Question: 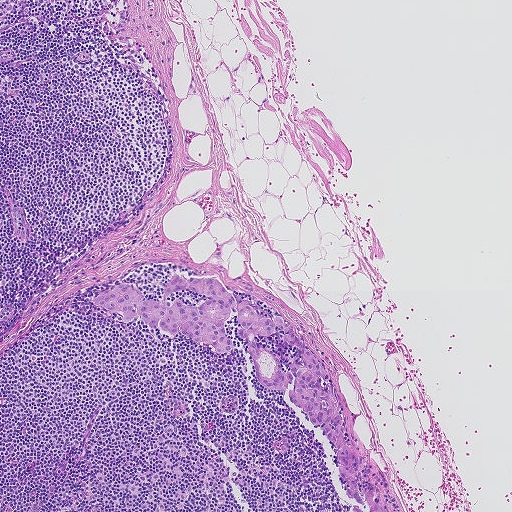
Which magnification is this H&E lymph node field most likely shown at?

Choices:
 (A) about 10×
 (B) about 5×
 (C) about 2.5×
 (D) about 40×
 (E) about 20×

Answer: (B) about 5×
H&E-stained section of a sentinel lymph node (breast cancer), from a whole-slide image, viewed at about 5×: the field is about 0.93 mm across.
One annotated tumour region covers about 5% of the frame and lies mostly in its bottom half.
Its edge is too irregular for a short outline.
Tumour covers about 5% of the frame.